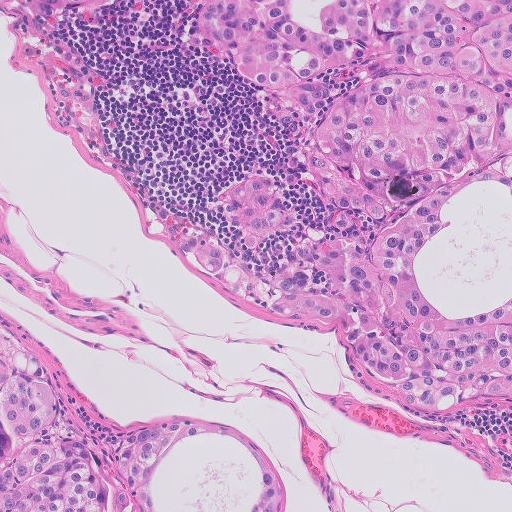
This is a crop of a whole-slide image: an H&E-stained breast-cancer sentinel lymph node section at roughly 10× magnification (the crop spans about 0.51 mm).
Outlines of two tumour regions, largest first (closed clockwise paths, crop pixels): region 1: (32, 0), (511, 0), (511, 467), (501, 445), (444, 434), (314, 322), (262, 302), (214, 267), (191, 217), (261, 130), (220, 92), (124, 34), (85, 143), (51, 96); region 2: (0, 321), (30, 336), (64, 384), (111, 412), (168, 407), (222, 419), (267, 457), (259, 511), (0, 511).
About 60% of this field is tumour.